Lymph node section stained with H&E, from a whole-slide image of a breast-cancer sentinel node. Magnification about 20×, about 0.25 mm across the frame.
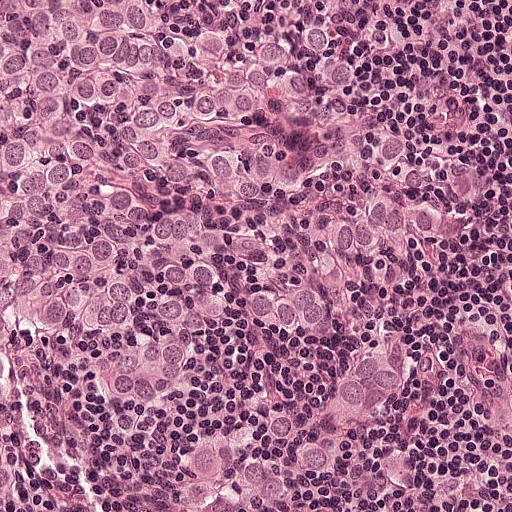
Outlines of two tumour regions, largest first (closed clockwise paths, crop pixels): region 1: (0, 0), (178, 0), (180, 26), (248, 48), (309, 16), (351, 96), (180, 158), (393, 149), (457, 194), (442, 260), (346, 287), (406, 351), (414, 398), (326, 490), (224, 506), (176, 466), (323, 401), (322, 360), (264, 332), (182, 352), (138, 416), (72, 394), (48, 354), (1, 364); region 2: (0, 442), (6, 449), (13, 471), (13, 484), (10, 493), (4, 499), (7, 511), (0, 511).
About 60% of this field is tumour.